Question: 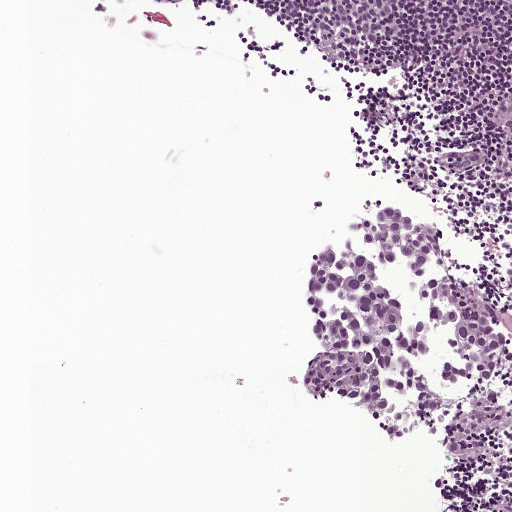
H&E-stained section of a sentinel lymph node (breast cancer), from a whole-slide image, viewed at about 10×: the field is about 0.5 mm across.
Estimate the proportion of this field that is metastatic tumour.

Choices:
 (A) none: no tumour is outlined
 (B) about 10% to 20%
 (C) about 5% or less
 (D) about 25% to 45%
 (E) about 50% or more

Answer: (B) about 10% to 20%
About 10% of the field is tumour.
Tumour region outline (a closed clockwise path, crop pixels): (390, 203), (426, 212), (444, 236), (462, 292), (488, 307), (506, 332), (505, 361), (490, 387), (468, 383), (439, 401), (433, 440), (416, 434), (391, 442), (351, 406), (306, 396), (302, 369), (316, 348), (304, 280), (362, 213).